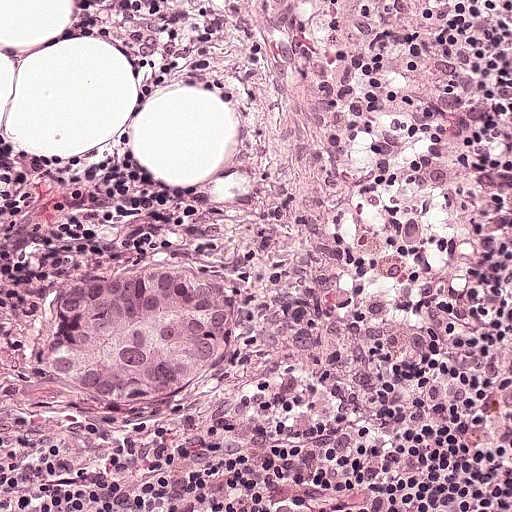
Lymph node section stained with H&E, from a whole-slide image of a breast-cancer sentinel node. Magnification about 20×, about 0.25 mm across the frame.
One metastatic tumour region; its boundary, reduced to 12 corners and listed clockwise: (142, 274), (170, 274), (226, 292), (240, 310), (234, 366), (226, 378), (139, 423), (61, 416), (36, 408), (16, 386), (14, 361), (63, 276).
About 10% of this field is tumour.